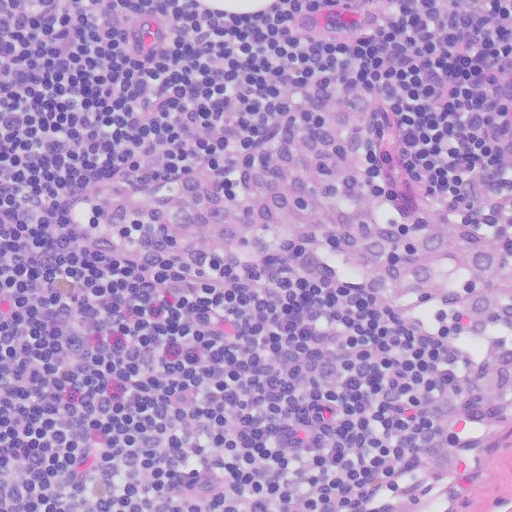
A 0.26-mm field of an H&E-stained sentinel lymph node from a breast-cancer patient (whole-slide image), shown at about 20×.